This is a crop of a whole-slide image: an H&E-stained breast-cancer sentinel lymph node section at roughly 2.5× magnification (the crop spans about 2.0 mm).
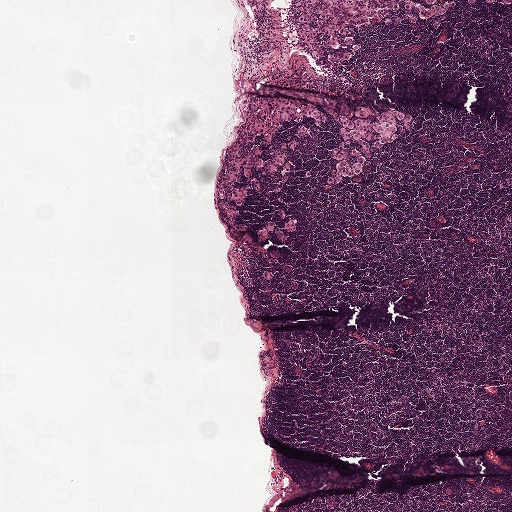
Outlines of four tumour regions, largest first (closed clockwise paths, crop pixels): region 1: (249, 94), (334, 109), (396, 107), (411, 122), (407, 130), (395, 116), (397, 139), (373, 148), (361, 171), (336, 185), (325, 178), (341, 139), (326, 111), (320, 108), (327, 122), (293, 151), (286, 145), (295, 128), (311, 127), (312, 118), (283, 120), (266, 145), (257, 135), (262, 161), (269, 159), (268, 146), (285, 142), (288, 178), (276, 190), (278, 182), (258, 175), (262, 192), (248, 188), (236, 211), (245, 230), (218, 201); region 2: (294, 0), (456, 1), (454, 8), (439, 17), (413, 18), (391, 27), (377, 23), (358, 27), (354, 35), (361, 50), (346, 62), (320, 60), (308, 56), (302, 51), (298, 39); region 3: (281, 68), (296, 76), (310, 76), (320, 80), (326, 84), (328, 91), (326, 92), (317, 92), (277, 85), (266, 80), (275, 70); region 4: (289, 219), (294, 221), (295, 229), (294, 233), (289, 233), (288, 238), (283, 242), (277, 239), (271, 229), (265, 242), (260, 242), (256, 238), (257, 230), (260, 224), (270, 221), (280, 227), (285, 221).
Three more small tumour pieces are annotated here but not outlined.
Tumour covers about 5% of the frame.